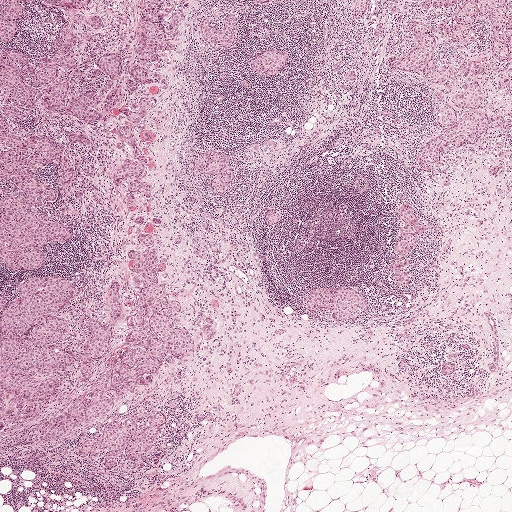
A 2.0-mm field of an H&E-stained sentinel lymph node from a breast-cancer patient (whole-slide image), shown at about 2.5×.
Question: Where is the metastatic tumour in this field?
Answer: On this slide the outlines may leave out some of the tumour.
Boundaries of four metastatic tumour regions, simplified and listed clockwise, largest first: region 1: (139, 236), (155, 236), (157, 260), (165, 265), (157, 275), (168, 296), (181, 303), (172, 325), (187, 330), (193, 349), (162, 364), (149, 385), (127, 390), (102, 420), (43, 444), (38, 434), (55, 416), (71, 413), (125, 350), (141, 295), (127, 254), (142, 248); region 2: (0, 186), (12, 187), (14, 193), (27, 199), (36, 212), (46, 212), (74, 227), (74, 235), (69, 241), (64, 244), (43, 246), (45, 263), (36, 269), (23, 270), (17, 267), (15, 270), (8, 270), (0, 261); region 3: (132, 0), (190, 0), (190, 5), (185, 10), (177, 27), (178, 37), (172, 40), (177, 48), (173, 51), (159, 48), (158, 63), (152, 67), (148, 83), (138, 86), (136, 92), (132, 92), (124, 87), (130, 77), (129, 67), (136, 59), (135, 31), (139, 14); region 4: (263, 49), (284, 51), (289, 57), (288, 65), (274, 76), (256, 73), (249, 62).
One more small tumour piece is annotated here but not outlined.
About 5% of the image area is annotated as tumour.